Question: 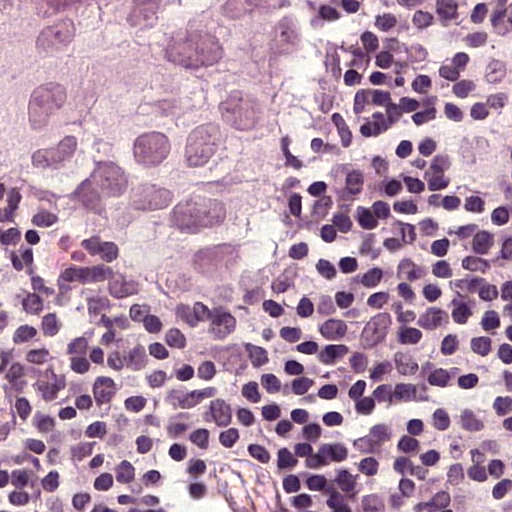
About what magnification does this crop show?

Choices:
 (A) about 5×
 (B) about 2.5×
 (C) about 10×
 (D) about 40×
 (E) about 20×

Answer: (D) about 40×
A 0.12-mm field of an H&E-stained sentinel lymph node from a breast-cancer patient (whole-slide image), shown at about 40×.
The outlined metastatic tumour's edge, as a closed clockwise path of 11 points: (294, 0), (259, 154), (261, 275), (238, 311), (195, 310), (141, 287), (86, 221), (36, 217), (1, 190), (0, 14), (11, 4).
About 25% of this field is tumour.